Question: 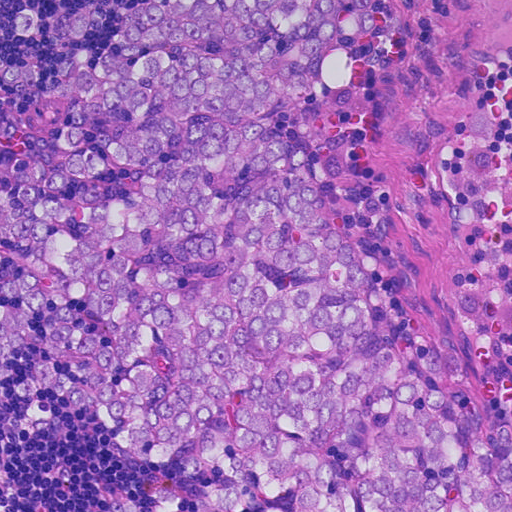
A 0.23-mm field of an H&E-stained sentinel lymph node from a breast-cancer patient (whole-slide image), shown at about 20×.
What fraction of the image area is metastatic tumour?

Choices:
 (A) about 10% to 20%
 (B) about 50% or more
 (C) about 25% to 45%
 (D) about 5% or less
 (E) none: no tumour is outlined

Answer: (B) about 50% or more
About 75% of the field is tumour.
The outlined metastatic tumour's edge, as a closed clockwise path of 17 points: (0, 0), (380, 0), (392, 40), (354, 137), (348, 196), (380, 289), (434, 374), (454, 395), (511, 416), (511, 511), (189, 511), (180, 484), (124, 462), (92, 412), (48, 396), (19, 402), (0, 391).